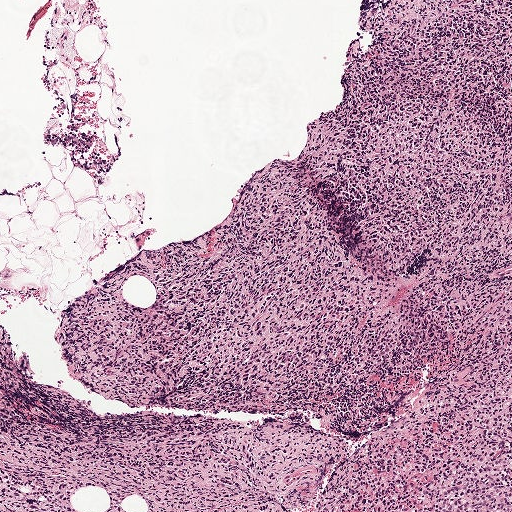
Lymph node section stained with H&E, from a whole-slide image of a breast-cancer sentinel node. Magnification about 5×, about 1 mm across the frame.
This field holds annotated metastatic tumour.
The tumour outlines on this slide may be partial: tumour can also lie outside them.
The outlined metastatic tumour's edge, as a closed clockwise path of 13 points: (348, 0), (511, 0), (511, 511), (0, 511), (0, 429), (141, 444), (71, 368), (67, 326), (78, 309), (109, 280), (211, 232), (310, 140), (353, 55).
The annotated tumour makes up about 65% of the crop.